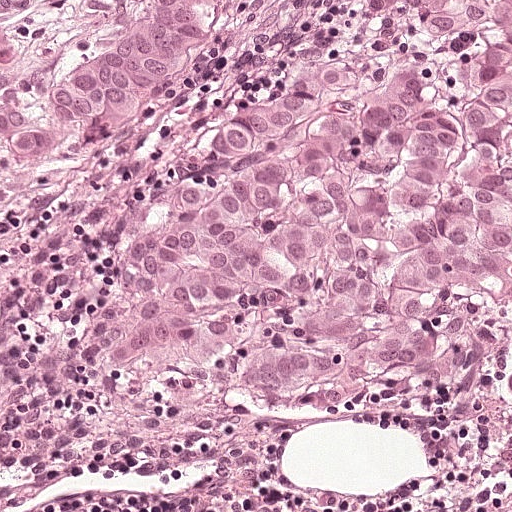
This is a crop of a whole-slide image: an H&E-stained breast-cancer sentinel lymph node section at roughly 20× magnification (the crop spans about 0.25 mm).
Question: Describe where the metastatic carcinoma lies in this crop.
Answer: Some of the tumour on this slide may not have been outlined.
Metastatic tumour outline, simplified to 16 points and listed clockwise in crop pixels (x, y): (356, 0), (511, 0), (511, 409), (477, 388), (408, 411), (260, 400), (177, 411), (146, 402), (90, 336), (148, 184), (316, 50), (356, 48), (398, 67), (416, 52), (413, 34), (377, 22).
The annotated tumour makes up about 50% of the crop.